Image:
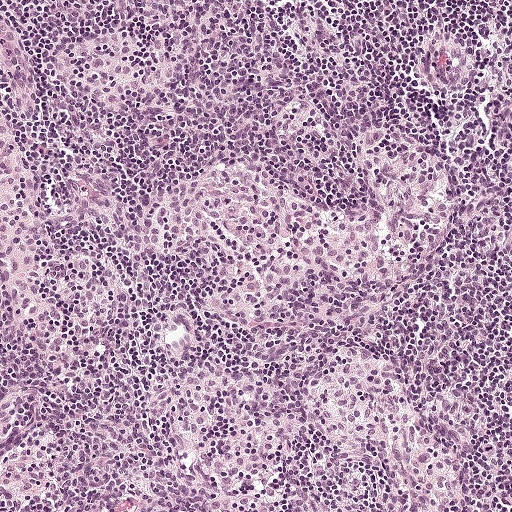
Lymph node section stained with H&E, from a whole-slide image of a breast-cancer sentinel node. Magnification about 10×, about 0.5 mm across the frame.
Question:
Is there metastatic carcinoma in this field?
Answer:
No, this field holds no outlined metastasis.